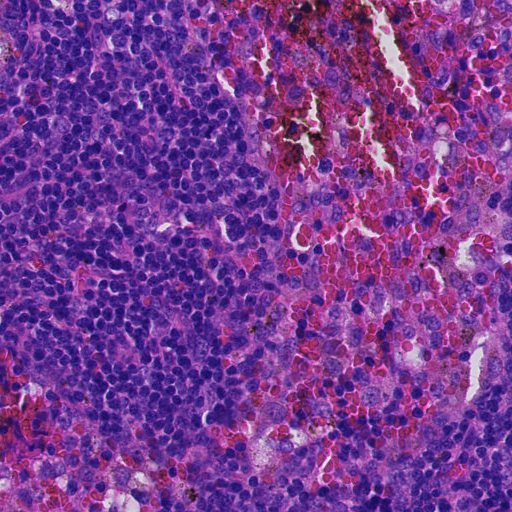
A 0.23-mm field of an H&E-stained sentinel lymph node from a breast-cancer patient (whole-slide image), shown at about 20×.